A 0.23-mm field of an H&E-stained sentinel lymph node from a breast-cancer patient (whole-slide image), shown at about 20×.
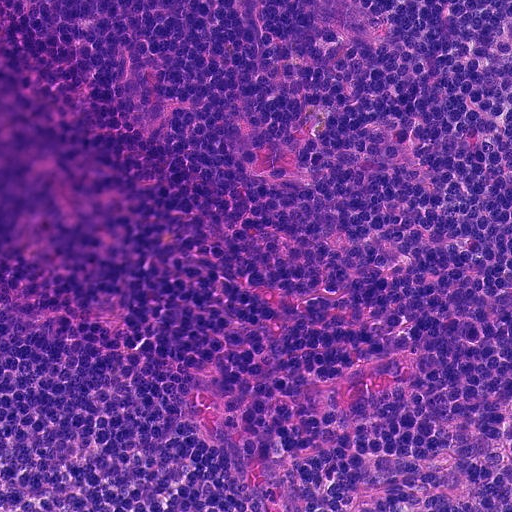
Question: Is any metastatic breast cancer visible in this crop?
Answer: No, this field holds no outlined metastasis.